A 0.23-mm field of an H&E-stained sentinel lymph node from a breast-cancer patient (whole-slide image), shown at about 20×.
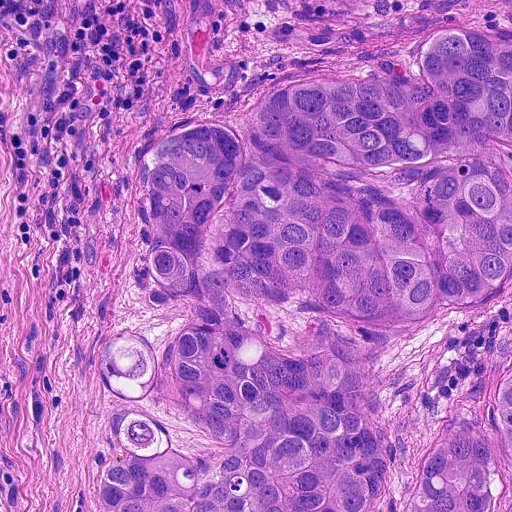
Question: Does this lymph node field contain metastatic tumour?
Answer: Yes.
Three metastatic tumour regions, each outlined as a closed clockwise path in crop pixels (x, y), largest first: region 1: (464, 22), (509, 32), (511, 298), (430, 317), (392, 342), (372, 384), (410, 454), (371, 511), (90, 511), (110, 430), (92, 338), (134, 322), (162, 344), (193, 325), (180, 300), (159, 313), (129, 276), (136, 185), (154, 144), (196, 121), (240, 120), (294, 76), (416, 74), (416, 36); region 2: (511, 307), (511, 511), (507, 511), (498, 492), (486, 511), (403, 511), (430, 453); region 3: (495, 0), (511, 0), (511, 27).
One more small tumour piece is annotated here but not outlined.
About 60% of the image area is annotated as tumour.